Lymph node section stained with H&E, from a whole-slide image of a breast-cancer sentinel node. Magnification about 10×, about 0.5 mm across the frame.
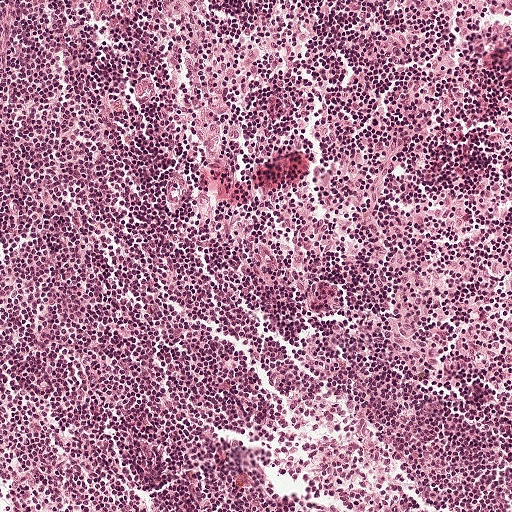
Question: Is there metastatic carcinoma in this field?
Answer: No: no metastatic tumour is outlined anywhere in this field.